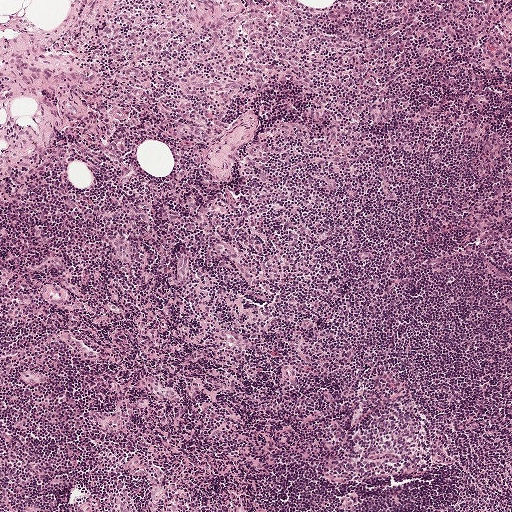
Lymph node section stained with H&E, from a whole-slide image of a breast-cancer sentinel node. Magnification about 5×, about 1 mm across the frame.